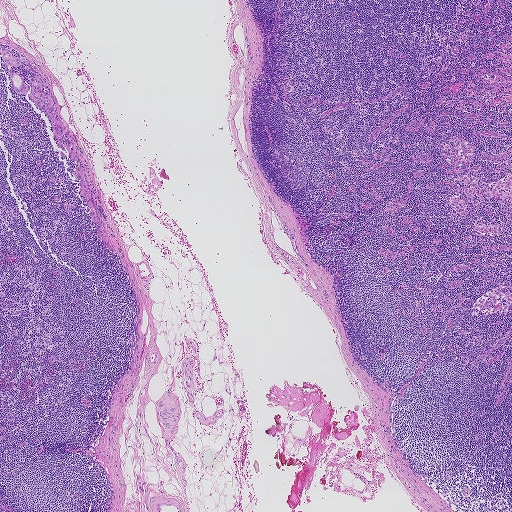
A 1.9-mm field of an H&E-stained sentinel lymph node from a breast-cancer patient (whole-slide image), shown at about 2.5×.
Question: Which parts of this field are metastatic tumour? Answer with the outline of each region, in pixels.
Answer: One metastatic tumour region; its boundary, reduced to 39 corners and listed clockwise: (0, 44), (34, 67), (29, 71), (22, 62), (19, 67), (10, 67), (19, 72), (24, 84), (28, 84), (28, 78), (36, 81), (36, 70), (47, 84), (49, 88), (42, 87), (42, 92), (49, 96), (55, 118), (62, 124), (62, 140), (79, 153), (90, 197), (114, 253), (97, 236), (95, 228), (99, 227), (79, 192), (79, 180), (72, 174), (75, 163), (66, 150), (55, 144), (51, 124), (29, 99), (28, 92), (17, 93), (11, 87), (8, 70), (1, 67).
Under 5% of this field is tumour.